Image:
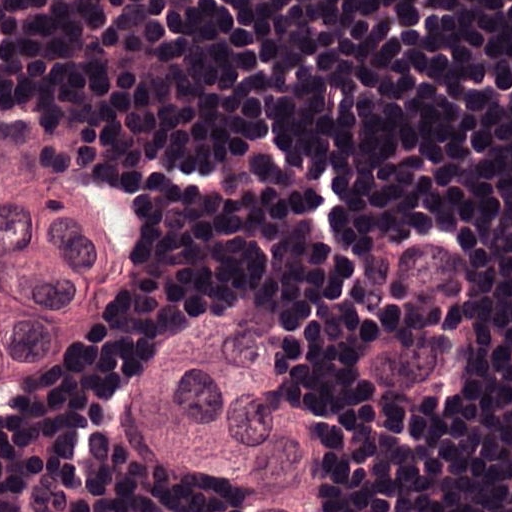
This is a crop of a whole-slide image: an H&E-stained breast-cancer sentinel lymph node section at roughly 40× magnification (the crop spans about 0.12 mm).
Question:
Where is the metastatic tumour in this field?
Answer:
Outlines of three tumour regions, largest first (closed clockwise paths, crop pixels): region 1: (201, 291), (259, 291), (309, 349), (324, 407), (347, 446), (338, 460), (303, 473), (314, 507), (143, 511), (138, 483), (119, 475), (85, 436), (85, 391), (101, 349), (161, 304); region 2: (0, 87), (127, 173), (152, 212), (152, 267), (133, 302), (1, 399); region 3: (403, 215), (443, 228), (456, 236), (463, 254), (461, 302), (453, 312), (446, 365), (430, 398), (380, 398), (348, 378), (346, 278), (359, 236), (377, 217).
Tumour covers about 35% of the frame.